H&E-stained section of a sentinel lymph node (breast cancer), from a whole-slide image, viewed at about 20×: the field is about 0.25 mm across.
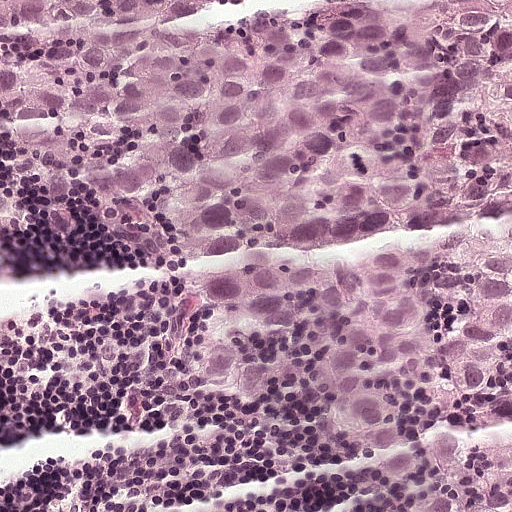
Question: Where is the metastatic tumour in this field? Give each region's outline as (x, y) pixel points.
Answer: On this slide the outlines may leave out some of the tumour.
Tumour region outline (a closed clockwise path, crop pixels): (0, 0), (511, 0), (511, 511), (290, 511), (223, 466), (168, 403), (144, 320), (42, 270), (1, 236).
The annotated tumour makes up about 85% of the crop.